This is a crop of a whole-slide image: an H&E-stained breast-cancer sentinel lymph node section at roughly 10× magnification (the crop spans about 0.46 mm).
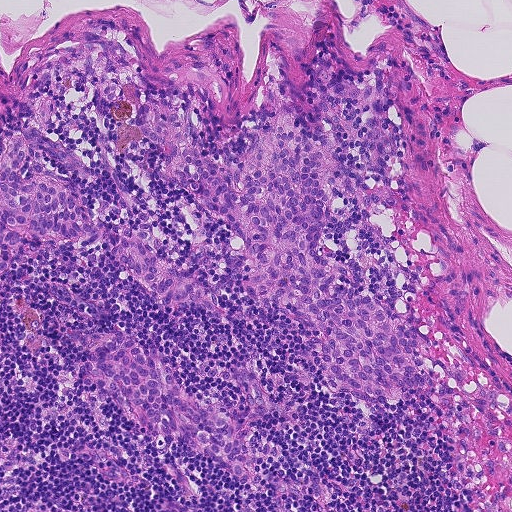
Question: Describe where the metastatic carcinoma lies in this crop.
Answer: Outlines of four tumour regions, largest first (closed clockwise paths, crop pixels): region 1: (280, 121), (321, 125), (342, 172), (363, 192), (383, 193), (376, 210), (351, 196), (330, 198), (322, 251), (360, 262), (360, 293), (414, 333), (422, 388), (392, 407), (360, 404), (328, 386), (318, 332), (246, 297), (234, 234), (169, 187), (170, 163), (188, 153), (222, 163), (247, 158); region 2: (134, 330), (143, 348), (171, 358), (172, 377), (188, 398), (200, 401), (205, 390), (218, 393), (237, 412), (250, 412), (241, 388), (209, 376), (208, 370), (232, 374), (243, 369), (254, 374), (268, 410), (246, 426), (267, 430), (263, 440), (281, 450), (250, 465), (264, 492), (245, 499), (235, 475), (214, 458), (176, 438), (164, 449), (154, 448), (112, 398), (100, 404), (97, 388), (85, 388), (80, 375), (95, 332), (103, 340); region 3: (20, 136), (26, 155), (19, 176), (25, 184), (45, 180), (59, 186), (84, 206), (95, 230), (93, 235), (75, 239), (51, 232), (42, 238), (28, 234), (4, 274), (0, 275), (0, 158), (12, 141); region 4: (142, 212), (151, 221), (152, 236), (162, 243), (157, 254), (160, 266), (172, 266), (184, 270), (192, 280), (214, 293), (221, 310), (217, 313), (193, 306), (174, 308), (162, 303), (110, 254), (110, 248), (137, 233), (140, 221), (138, 216).
About 20% of this field is tumour.